Question: 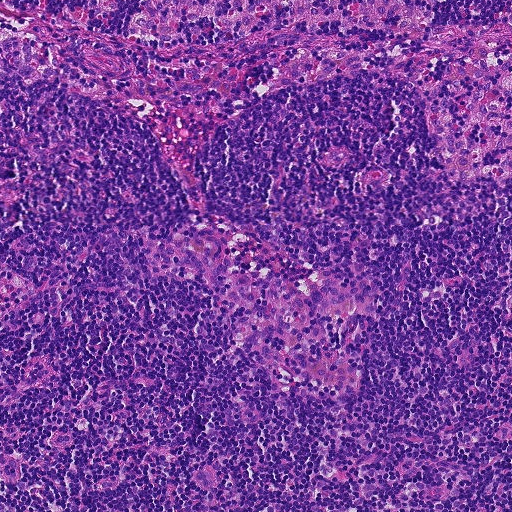
About what magnification does this crop show?

Choices:
 (A) about 20×
 (B) about 40×
 (C) about 10×
 (D) about 5×
 (E) about 2.5×

Answer: (C) about 10×
This is a crop of a whole-slide image: an H&E-stained breast-cancer sentinel lymph node section at roughly 10× magnification (the crop spans about 0.46 mm).